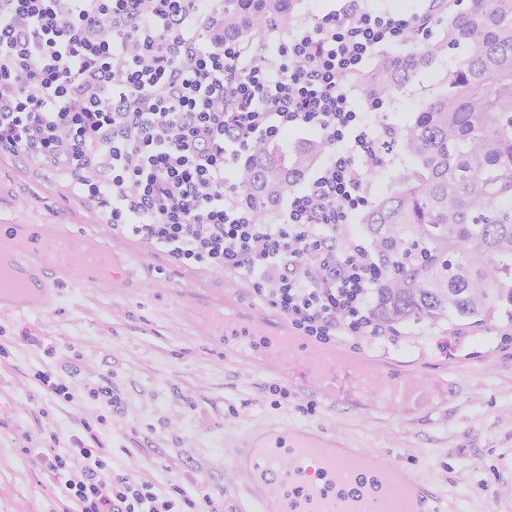
This is a crop of a whole-slide image: an H&E-stained breast-cancer sentinel lymph node section at roughly 20× magnification (the crop spans about 0.26 mm).
Question: Where is the metastatic tumour in this field? Give each region's outline as (x, y) pixel points.
Answer: Metastatic tumour outline, simplified to 16 points and listed clockwise in crop pixels (x, y): (49, 0), (511, 0), (511, 332), (432, 343), (402, 336), (241, 242), (216, 195), (214, 146), (295, 95), (354, 20), (309, 20), (278, 56), (236, 78), (188, 70), (160, 14), (68, 28).
About 35% of the image area is annotated as tumour.